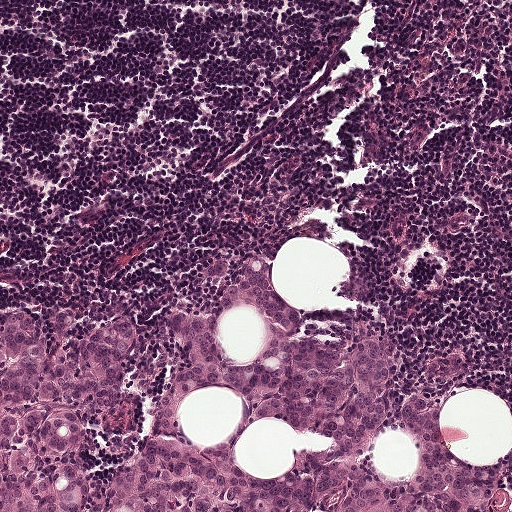
Lymph node section stained with H&E, from a whole-slide image of a breast-cancer sentinel node. Magnification about 10×, about 0.5 mm across the frame.
The outlined metastatic tumour's edge, as a closed clockwise path of 18 points: (251, 265), (277, 283), (303, 336), (381, 334), (403, 386), (436, 396), (448, 452), (501, 470), (500, 510), (0, 511), (0, 319), (131, 321), (140, 338), (109, 437), (117, 478), (163, 421), (177, 308), (221, 303).
The outline encloses four non-tumour holes totalling about 15% of the region's area.
About 25% of the image area is annotated as tumour.